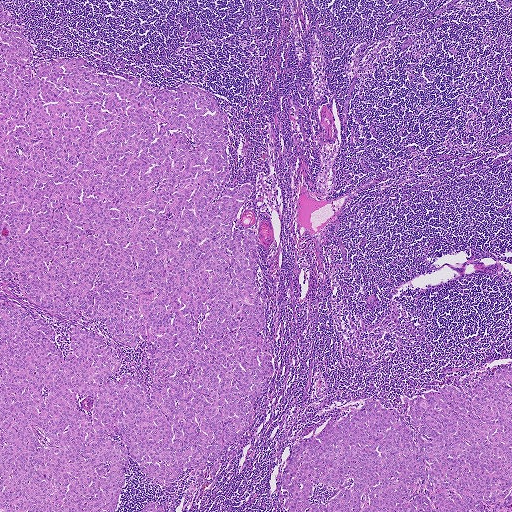
Lymph node section stained with H&E, from a whole-slide image of a breast-cancer sentinel node. Magnification about 2.5×, about 1.9 mm across the frame.
This field holds annotated metastatic tumour.
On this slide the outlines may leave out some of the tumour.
Outlines of five tumour regions, largest first (closed clockwise paths, crop pixels): region 1: (0, 25), (18, 27), (31, 45), (33, 77), (36, 66), (81, 56), (80, 66), (140, 77), (138, 85), (142, 77), (153, 90), (209, 93), (228, 120), (228, 177), (213, 201), (253, 188), (232, 235), (256, 236), (271, 377), (239, 440), (171, 487), (129, 455), (114, 510), (0, 511); region 2: (511, 367), (511, 511), (284, 508), (288, 494), (281, 479), (294, 445), (332, 419), (361, 409), (370, 397), (400, 414), (414, 440), (409, 405), (404, 397), (424, 399), (448, 384), (475, 387); region 3: (148, 502), (152, 502), (160, 503), (163, 506), (165, 511), (141, 511), (143, 506), (146, 505); region 4: (0, 5), (2, 6), (3, 9), (3, 12), (6, 10), (9, 10), (12, 13), (12, 16), (12, 19), (10, 22), (3, 22), (0, 22); region 5: (220, 456), (220, 465), (217, 471), (213, 476), (210, 476), (209, 472), (212, 465), (217, 461), (217, 458).
About 50% of the image area is annotated as tumour.